Question: 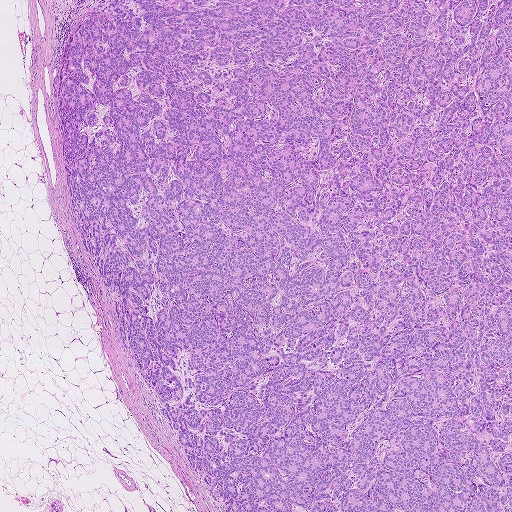
H&E-stained section of a sentinel lymph node (breast cancer), from a whole-slide image, viewed at about 2.5×: the field is about 1.9 mm across.
Estimate the proportion of this field that is metastatic tumour.

Choices:
 (A) about 10% to 20%
 (B) about 50% or more
 (C) about 25% to 45%
 (D) none: no tumour is outlined
 (E) about 5% or less

Answer: (B) about 50% or more
About 80% of the field is tumour.
Metastatic tumour outline, simplified to 11 points and listed clockwise in crop pixels (x, y): (511, 0), (511, 511), (224, 511), (211, 495), (123, 344), (121, 297), (91, 265), (74, 220), (56, 95), (68, 34), (101, 2).